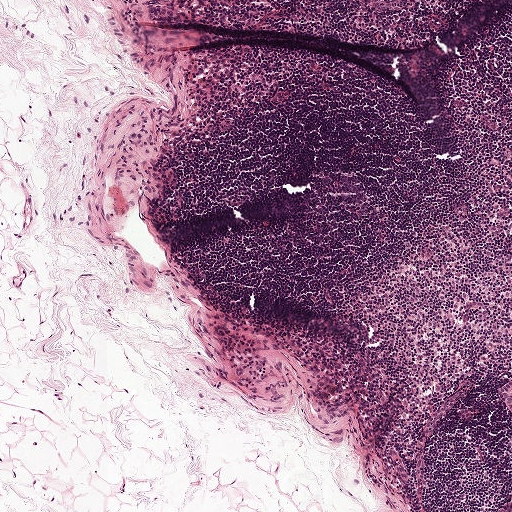
Lymph node section stained with H&E, from a whole-slide image of a breast-cancer sentinel node. Magnification about 5×, about 1 mm across the frame.
Two metastatic tumour regions, each outlined as a closed clockwise path in crop pixels (x, y), largest first: region 1: (511, 377), (511, 424), (509, 421), (506, 412), (504, 403), (498, 396), (498, 391), (500, 387), (505, 382), (508, 381); region 2: (511, 492), (511, 511), (496, 511), (499, 504), (506, 496).
The annotated tumour makes up under 5% of the crop.